Image:
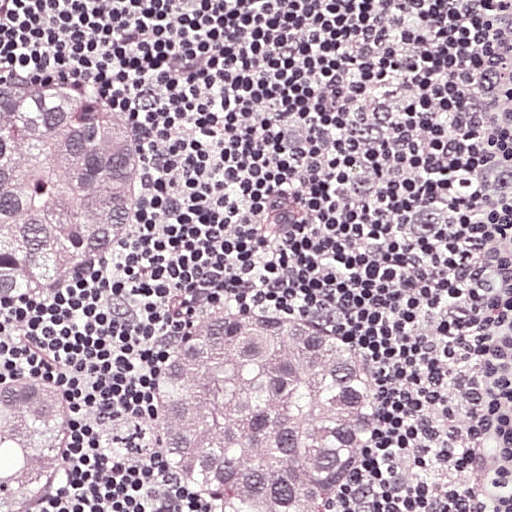
A 0.25-mm field of an H&E-stained sentinel lymph node from a breast-cancer patient (whole-slide image), shown at about 20×.
Question:
Outline the metastatic carcinoma in this image, as closed paths of (x, y) pixel coordinates.
Answer:
Three metastatic tumour regions, each outlined as a closed clockwise path in crop pixels (x, y), largest first: region 1: (208, 308), (256, 308), (382, 358), (388, 411), (329, 511), (187, 511), (139, 471), (126, 440), (148, 358); region 2: (6, 76), (98, 100), (124, 114), (133, 144), (132, 176), (98, 254), (55, 296), (2, 302), (0, 77); region 3: (37, 362), (62, 364), (82, 378), (87, 400), (76, 458), (52, 510), (0, 511), (0, 373).
Tumour covers about 30% of the frame.